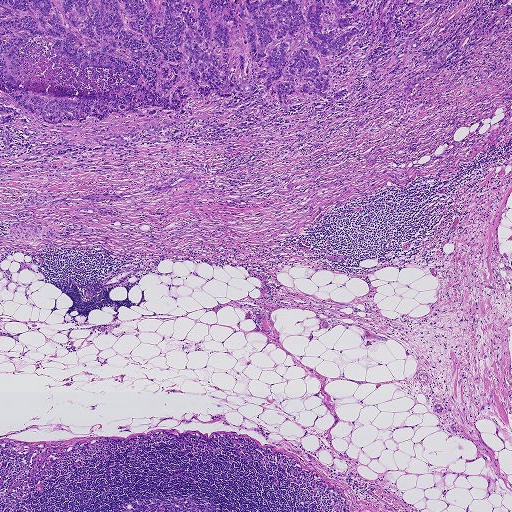
A 1.9-mm field of an H&E-stained sentinel lymph node from a breast-cancer patient (whole-slide image), shown at about 2.5×.
Metastatic tumour outline, simplified to 20 points and listed clockwise in crop pixels (x, y): (0, 0), (511, 0), (511, 29), (450, 54), (404, 96), (400, 88), (436, 58), (420, 63), (409, 44), (406, 64), (365, 92), (284, 113), (248, 104), (214, 118), (150, 118), (105, 131), (18, 123), (74, 143), (147, 144), (0, 170).
The annotated tumour makes up about 20% of the crop.